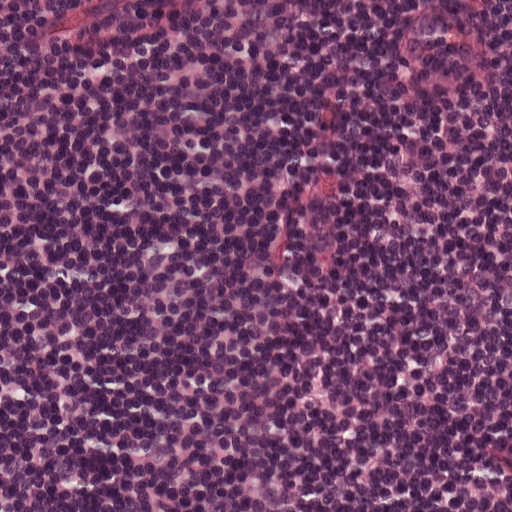
A 0.25-mm field of an H&E-stained sentinel lymph node from a breast-cancer patient (whole-slide image), shown at about 20×.